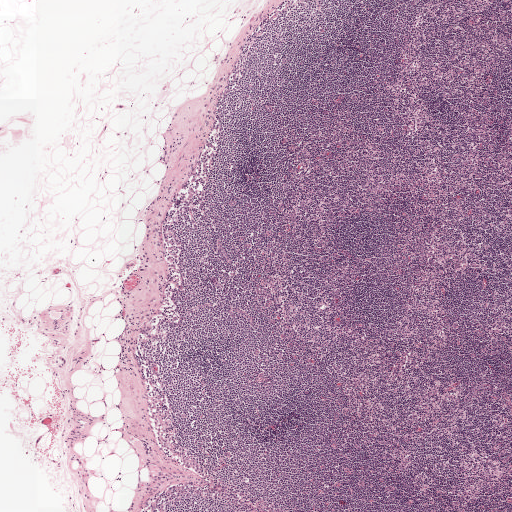
Lymph node section stained with H&E, from a whole-slide image of a breast-cancer sentinel node. Magnification about 2.5×, about 2.0 mm across the frame.